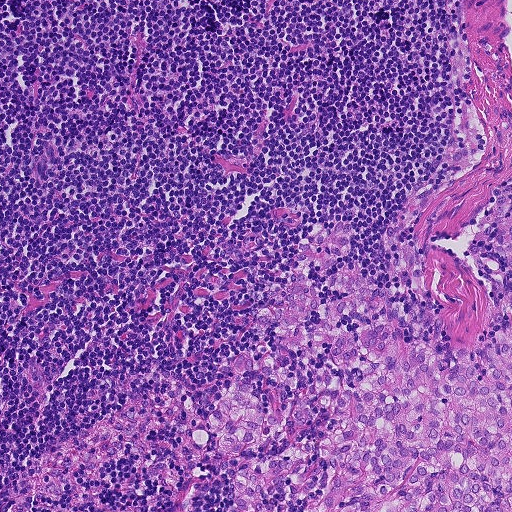
A 0.46-mm field of an H&E-stained sentinel lymph node from a breast-cancer patient (whole-slide image), shown at about 10×.
Boundaries of two metastatic tumour regions, simplified and listed clockwise, largest first: region 1: (351, 225), (346, 257), (318, 278), (310, 261), (306, 271), (319, 304), (351, 296), (330, 289), (330, 278), (362, 273), (406, 336), (428, 340), (453, 366), (511, 323), (511, 511), (303, 511), (334, 469), (314, 448), (281, 470), (271, 511), (236, 508), (240, 470), (312, 439), (329, 420), (327, 406), (222, 458), (212, 409), (229, 388), (254, 383), (269, 412), (278, 386), (295, 398), (333, 374), (362, 381), (354, 363), (331, 361), (326, 333), (300, 349), (273, 333), (301, 238); region 2: (511, 175), (511, 272), (507, 262), (498, 250), (494, 239), (494, 226), (500, 214), (497, 208), (494, 195), (500, 184).
About 20% of this field is tumour.